Lymph node section stained with H&E, from a whole-slide image of a breast-cancer sentinel node. Magnification about 2.5×, about 2.0 mm across the frame.
Image:
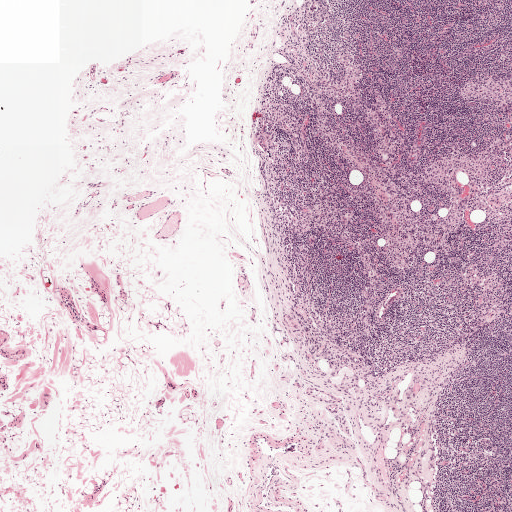
Question:
Where is the metastatic tumour in this field?
Answer:
Tumour region outline (a closed clockwise path, crop pixels): (259, 130), (263, 131), (266, 135), (266, 142), (268, 149), (265, 151), (257, 144), (253, 138), (254, 134), (256, 131).
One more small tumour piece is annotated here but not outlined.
Tumour covers under 5% of the frame.